Question: 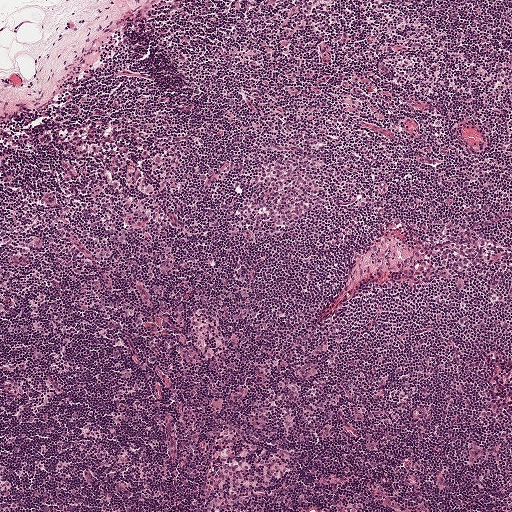
Which magnification is this H&E lymph node field most likely shown at?

Choices:
 (A) about 20×
 (B) about 10×
 (C) about 40×
 (D) about 2.5×
 (E) about 5×

Answer: (E) about 5×
H&E-stained section of a sentinel lymph node (breast cancer), from a whole-slide image, viewed at about 5×: the field is about 1 mm across.